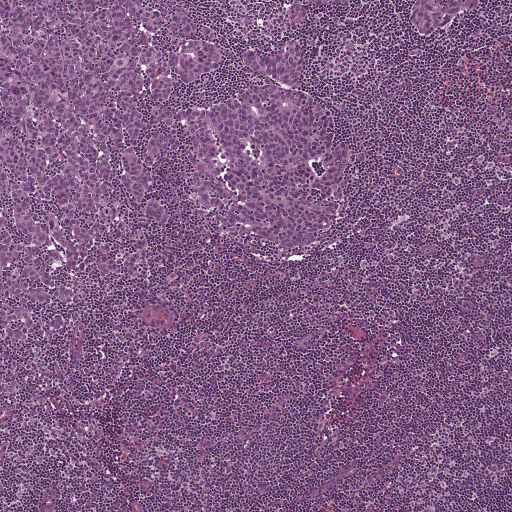
A 1-mm field of an H&E-stained sentinel lymph node from a breast-cancer patient (whole-slide image), shown at about 5×.
Question: Outline the metastatic carcinoma in this image, as closed paths of (x, y) pixel coordinates.
Answer: Boundaries of two metastatic tumour regions, simplified and listed clockwise, largest first: region 1: (0, 0), (188, 0), (224, 33), (221, 69), (170, 103), (256, 81), (239, 59), (280, 51), (292, 0), (362, 0), (290, 32), (303, 90), (351, 144), (329, 232), (282, 254), (227, 239), (172, 162), (157, 189), (174, 217), (137, 281), (83, 278), (45, 349), (1, 341); region 2: (413, 0), (483, 0), (483, 7), (477, 13), (468, 14), (453, 23), (429, 47), (409, 25), (406, 15).
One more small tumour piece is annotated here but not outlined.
About 30% of the image area is annotated as tumour.